Image:
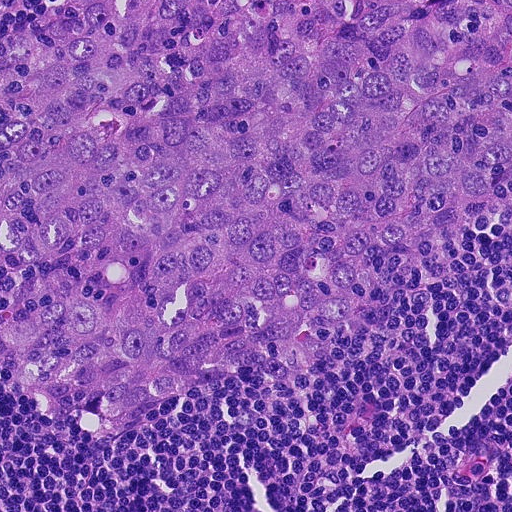
This is a crop of a whole-slide image: an H&E-stained breast-cancer sentinel lymph node section at roughly 20× magnification (the crop spans about 0.23 mm).
Question:
Is there metastatic carcinoma in this field?
Answer:
Yes.
The outlined metastatic tumour's edge, as a closed clockwise path of 11 points: (51, 0), (511, 0), (511, 216), (478, 230), (340, 373), (292, 370), (197, 395), (125, 447), (78, 432), (0, 388), (0, 33).
About 70% of this field is tumour.

Image:
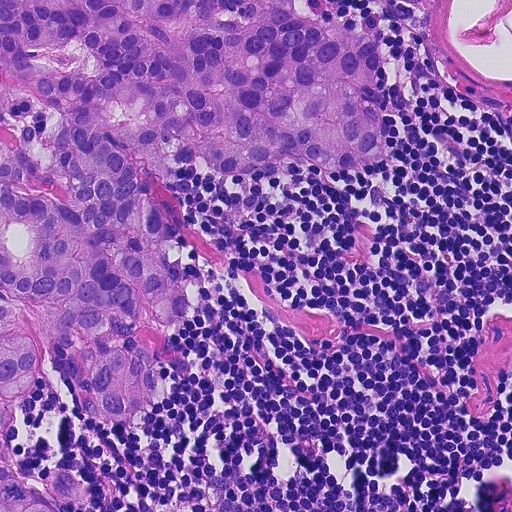
A 0.23-mm field of an H&E-stained sentinel lymph node from a breast-cancer patient (whole-slide image), shown at about 20×.
Question:
Is there metastatic carcinoma in this field?
Answer:
Yes.
Boundaries of two metastatic tumour regions, simplified and listed clockwise, largest first: region 1: (0, 0), (306, 0), (356, 25), (384, 58), (392, 140), (370, 169), (244, 182), (165, 146), (182, 169), (167, 251), (204, 274), (205, 314), (165, 327), (174, 380), (156, 419), (114, 427), (74, 418), (48, 355), (20, 415), (0, 413); region 2: (0, 444), (35, 476), (43, 463), (70, 465), (96, 476), (96, 497), (78, 508), (62, 504), (62, 511), (0, 511).
About 40% of this field is tumour.

Image:
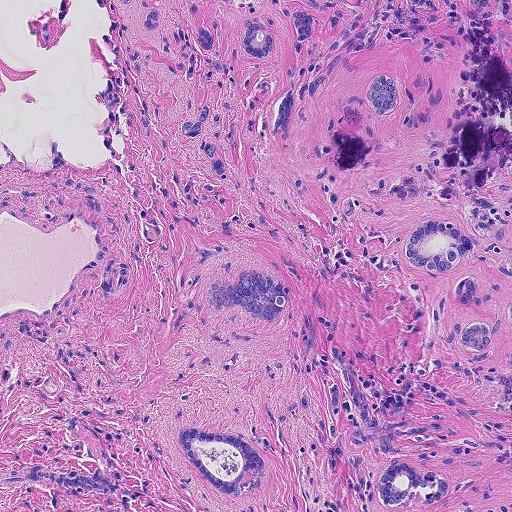
This is a crop of a whole-slide image: an H&E-stained breast-cancer sentinel lymph node section at roughly 10× magnification (the crop spans about 0.46 mm).
Question:
Is there metastatic carcinoma in this field?
Answer:
Yes.
Boundaries of seven metastatic tumour regions, simplified and listed clockwise, largest first: region 1: (466, 0), (511, 0), (511, 412), (486, 406), (473, 394), (450, 343), (448, 283), (411, 272), (391, 242), (438, 192), (444, 136), (416, 111), (379, 115), (367, 102), (366, 84), (380, 73), (416, 74), (449, 54); region 2: (232, 0), (340, 0), (345, 10), (340, 27), (364, 30), (373, 45), (342, 66), (303, 107), (287, 145), (268, 143), (268, 126), (292, 56), (290, 38), (287, 34), (279, 51), (263, 60), (245, 57), (236, 42), (220, 52), (202, 52), (196, 34), (207, 20), (224, 14); region 3: (331, 345), (336, 346), (363, 378), (392, 389), (411, 380), (412, 390), (404, 409), (408, 419), (448, 426), (411, 437), (401, 443), (400, 453), (390, 455), (380, 454), (364, 441), (356, 447), (347, 442), (347, 432), (356, 429), (342, 406), (336, 424), (328, 406), (326, 386), (340, 381); region 4: (190, 426), (211, 432), (262, 436), (270, 442), (262, 460), (265, 470), (258, 489), (252, 497), (242, 500), (232, 500), (222, 496), (199, 476), (178, 446), (175, 436), (180, 428); region 5: (253, 268), (282, 280), (290, 288), (281, 316), (274, 324), (264, 325), (236, 310), (224, 310), (215, 314), (206, 307), (203, 297), (204, 287), (210, 279), (221, 278), (229, 284), (243, 270); region 6: (393, 460), (403, 460), (421, 469), (431, 470), (449, 480), (450, 490), (435, 504), (414, 505), (395, 509), (386, 507), (378, 500), (375, 490), (378, 474), (384, 466); region 7: (198, 106), (217, 110), (221, 128), (219, 148), (227, 182), (225, 182), (199, 156), (176, 126), (181, 114).
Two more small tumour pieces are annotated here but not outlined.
Tumour covers about 25% of the frame.

Image:
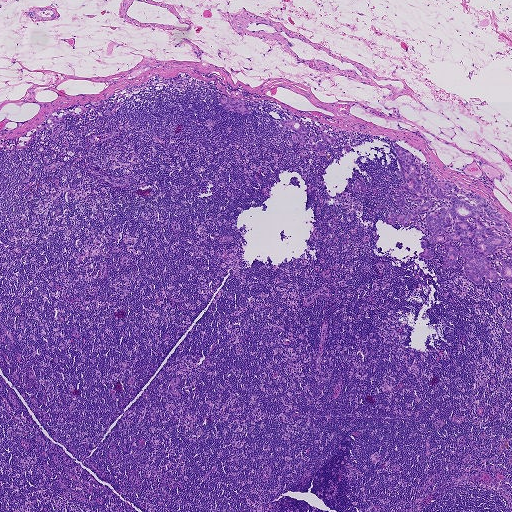
This is a crop of a whole-slide image: an H&E-stained breast-cancer sentinel lymph node section at roughly 2.5× magnification (the crop spans about 1.9 mm).
Question:
Is there metastatic carcinoma in this field?
Answer:
Yes.
Outlines of five tumour regions, largest first (closed clockwise paths, crop pixels): region 1: (394, 144), (417, 158), (420, 172), (452, 183), (468, 197), (480, 196), (500, 212), (508, 232), (479, 216), (506, 240), (487, 256), (496, 281), (484, 275), (481, 285), (471, 281), (459, 254), (457, 267), (446, 269), (446, 243), (427, 242), (432, 257), (420, 256), (420, 240), (431, 235), (424, 227), (426, 212), (406, 227), (385, 220), (402, 211), (394, 199), (401, 197), (399, 183), (404, 184); region 2: (289, 118), (298, 121), (308, 129), (304, 137), (306, 141), (313, 145), (322, 140), (320, 134), (324, 132), (334, 138), (334, 142), (330, 143), (327, 140), (323, 142), (324, 150), (320, 151), (312, 150), (306, 145), (294, 142), (292, 134), (293, 130), (281, 126), (279, 123); region 3: (507, 248), (511, 248), (511, 291), (507, 291), (505, 287), (502, 286), (501, 282), (504, 280), (508, 280), (508, 279), (502, 279), (500, 272), (502, 264), (500, 260), (500, 259), (502, 258), (505, 261), (508, 262), (508, 260), (508, 259), (510, 258), (510, 257), (506, 253), (504, 250); region 4: (217, 97), (241, 100), (250, 109), (251, 113), (243, 114), (227, 111), (223, 108); region 5: (357, 179), (365, 184), (366, 188), (366, 192), (362, 192), (359, 190), (354, 192), (352, 188), (352, 184).
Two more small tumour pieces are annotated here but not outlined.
About 5% of this field is tumour.